This is a crop of a whole-slide image: an H&E-stained breast-cancer sentinel lymph node section at roughly 40× magnification (the crop spans about 0.12 mm).
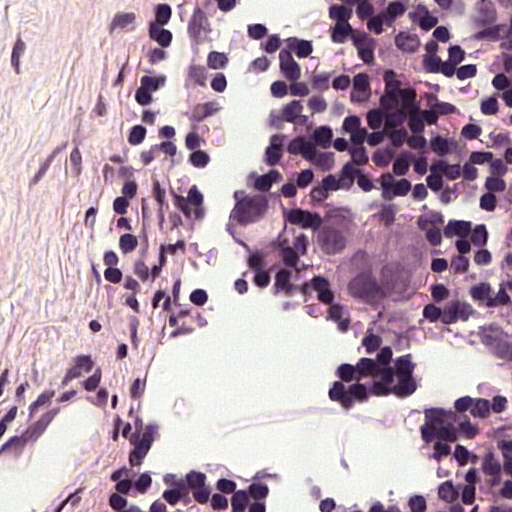
Metastatic tumour outline, simplified to 18 points and listed clockwise in crop pixels (x, y): (272, 179), (296, 193), (356, 187), (414, 206), (437, 227), (433, 287), (414, 316), (401, 323), (343, 321), (343, 316), (327, 314), (298, 277), (280, 274), (261, 258), (240, 258), (230, 248), (219, 219), (227, 182).
The annotated tumour makes up about 10% of the crop.